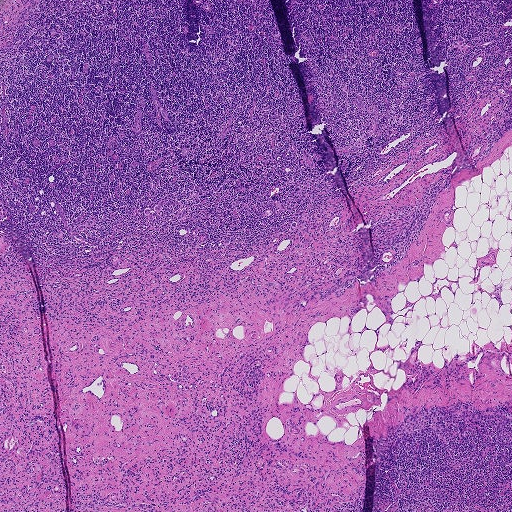
H&E-stained section of a sentinel lymph node (breast cancer), from a whole-slide image, viewed at about 2.5×: the field is about 1.9 mm across.
Boundaries of two metastatic tumour regions, simplified and listed clockwise, largest first: region 1: (161, 202), (163, 205), (163, 208), (156, 213), (154, 220), (150, 221), (147, 219), (144, 209), (148, 208), (152, 208), (157, 203); region 2: (91, 217), (95, 218), (96, 222), (95, 225), (83, 229), (81, 232), (78, 230), (78, 226), (82, 225).
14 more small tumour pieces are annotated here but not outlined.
The annotated tumour makes up under 5% of the crop.